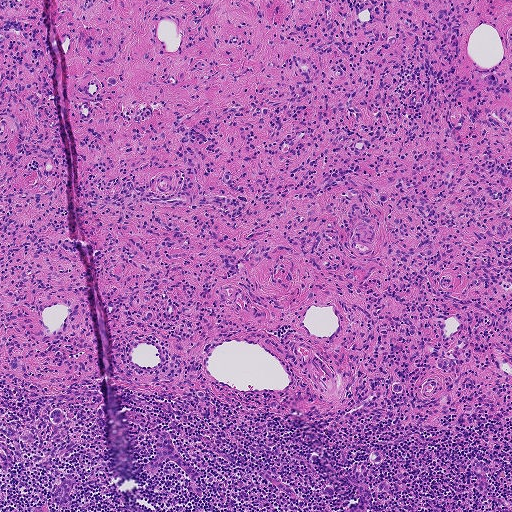
Lymph node section stained with H&E, from a whole-slide image of a breast-cancer sentinel node. Magnification about 5×, about 0.93 mm across the frame.
Question: Show where the tumour is in this image.
Answer: One metastatic tumour region; its boundary, reduced to 7 corners and listed clockwise: (58, 408), (63, 411), (64, 417), (62, 423), (56, 424), (48, 415), (51, 409).
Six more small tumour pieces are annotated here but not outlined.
Under 5% of the image area is annotated as tumour.

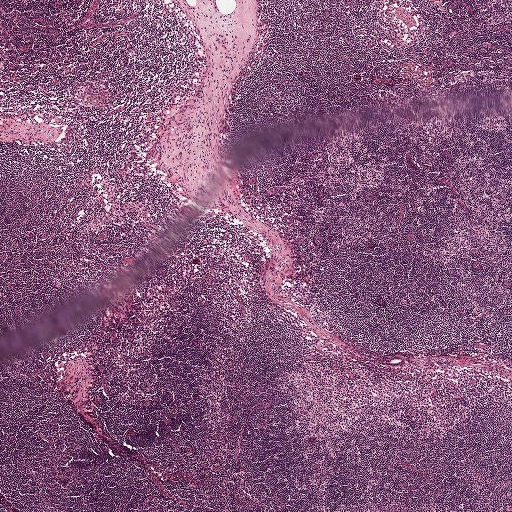
H&E-stained section of a sentinel lymph node (breast cancer), from a whole-slide image, viewed at about 2.5×: the field is about 2.0 mm across.
Question: Show where the tumour is in this image.
Answer: One metastatic tumour region; its boundary, reduced to 11 corners and listed clockwise: (394, 356), (404, 357), (405, 359), (405, 366), (403, 367), (396, 367), (383, 366), (381, 365), (379, 362), (379, 360), (381, 358).
The annotated tumour makes up under 5% of the crop.

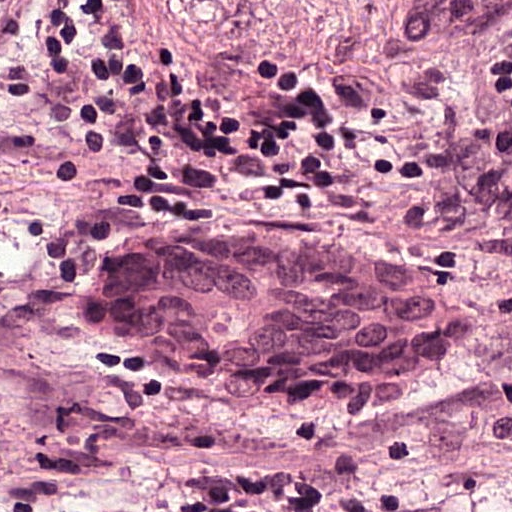
This is a crop of a whole-slide image: an H&E-stained breast-cancer sentinel lymph node section at roughly 40× magnification (the crop spans about 0.12 mm).
Question: Show where the tumour is in this image.
Answer: Outlines of two tumour regions, largest first (closed clockwise paths, crop pixels): region 1: (213, 204), (282, 211), (357, 236), (407, 236), (473, 270), (503, 311), (498, 392), (485, 414), (420, 450), (338, 448), (179, 389), (101, 342), (82, 320), (82, 254), (141, 214); region 2: (511, 0), (511, 38), (486, 61), (458, 76), (401, 78), (401, 76), (389, 76), (386, 70), (376, 67), (373, 51), (389, 11), (389, 1).
About 35% of the image area is annotated as tumour.

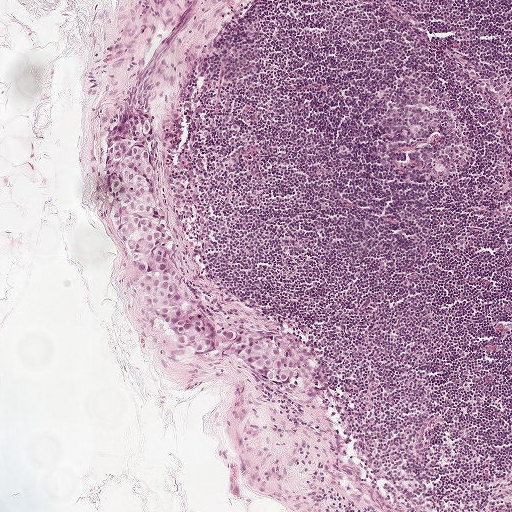
This is a crop of a whole-slide image: an H&E-stained breast-cancer sentinel lymph node section at roughly 5× magnification (the crop spans about 1 mm).
Question: Show where the tumour is in this image.
Answer: One metastatic tumour region; its boundary, reduced to 20 corners and listed clockwise: (126, 112), (154, 116), (150, 127), (161, 144), (165, 221), (199, 298), (219, 323), (270, 338), (300, 359), (303, 378), (293, 391), (278, 392), (254, 367), (216, 361), (159, 335), (146, 322), (136, 270), (112, 238), (106, 191), (109, 140).
About 5% of this field is tumour.